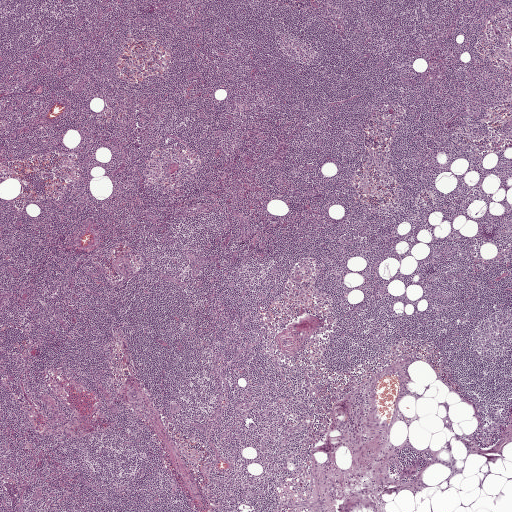
H&E-stained section of a sentinel lymph node (breast cancer), from a whole-slide image, viewed at about 2.5×: the field is about 2.0 mm across.